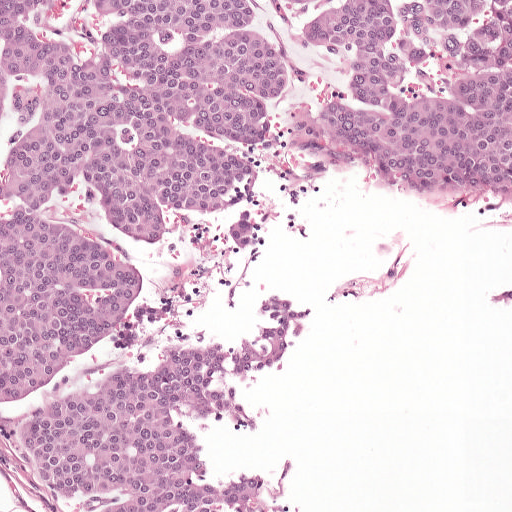
A 0.5-mm field of an H&E-stained sentinel lymph node from a breast-cancer patient (whole-slide image), shown at about 10×.
Boundaries of two metastatic tumour regions, simplified and listed clockwise, largest first: region 1: (0, 0), (511, 0), (511, 219), (326, 176), (296, 208), (310, 241), (279, 222), (239, 309), (223, 291), (189, 327), (252, 336), (264, 290), (318, 310), (257, 397), (266, 435), (210, 438), (227, 468), (293, 449), (309, 511), (74, 511), (20, 463), (1, 411); region 2: (500, 280), (511, 282), (511, 312), (483, 302).
About 70% of the image area is annotated as tumour.